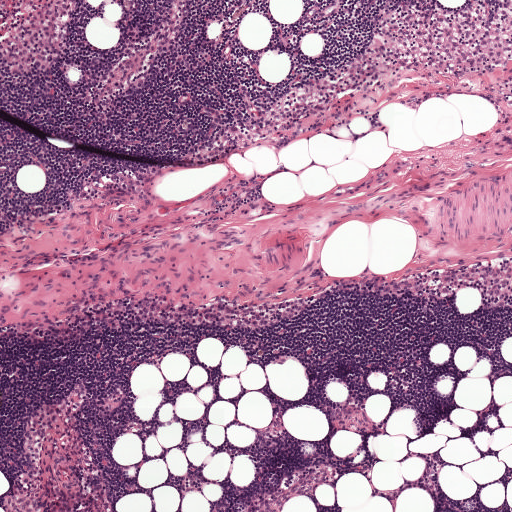
H&E-stained section of a sentinel lymph node (breast cancer), from a whole-slide image, viewed at about 5×: the field is about 1 mm across.